Question: 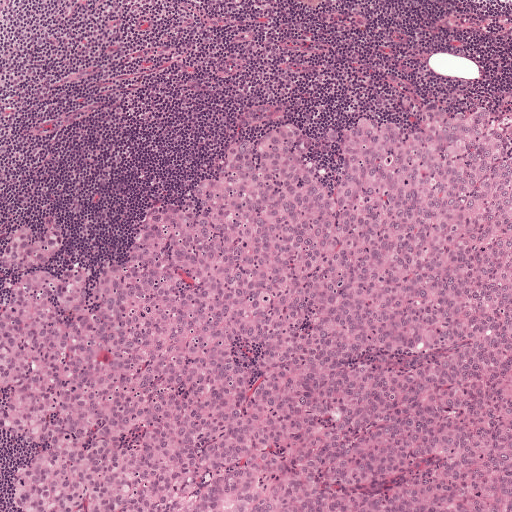
Lymph node section stained with H&E, from a whole-slide image of a breast-cancer sentinel node. Magnification about 5×, about 1 mm across the frame.
Roughly what share of this field is metastatic tumour?

Choices:
 (A) about 5% or less
 (B) about 25% to 45%
 (C) about 50% or more
 (D) none: no tumour is outlined
 (E) about 10% to 20%

Answer: (C) about 50% or more
About 65% of the field is tumour.
One metastatic tumour region; its boundary, reduced to 20 corners and listed clockwise: (488, 107), (511, 122), (511, 511), (12, 511), (5, 490), (42, 446), (0, 437), (3, 260), (20, 226), (57, 219), (70, 234), (60, 271), (115, 253), (227, 146), (280, 123), (300, 126), (332, 195), (328, 127), (364, 117), (411, 130).